Question: 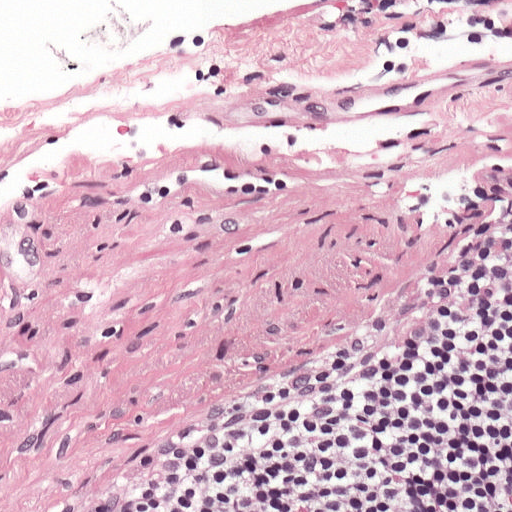
About what magnification does this crop show?

Choices:
 (A) about 5×
 (B) about 10×
 (C) about 40×
 (D) about 2.5×
 (E) about 20×

Answer: (E) about 20×
Lymph node section stained with H&E, from a whole-slide image of a breast-cancer sentinel node. Magnification about 20×, about 0.25 mm across the frame.